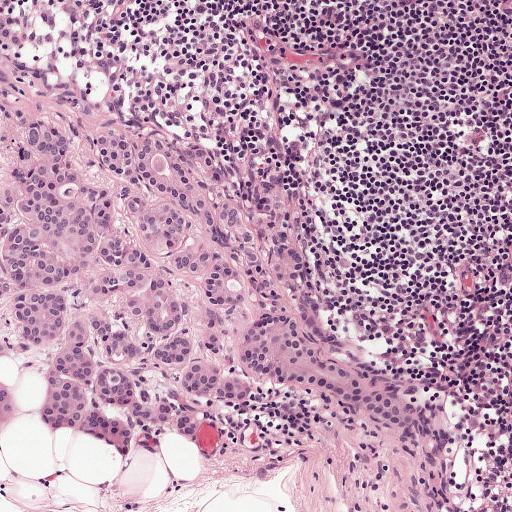
H&E-stained section of a sentinel lymph node (breast cancer), from a whole-slide image, viewed at about 10×: the field is about 0.5 mm across.
Outlines of three tumour regions, largest first (closed clockwise paths, crop pixels): region 1: (34, 118), (110, 187), (122, 236), (188, 300), (175, 334), (226, 378), (242, 327), (274, 313), (415, 416), (406, 431), (274, 381), (189, 399), (194, 434), (158, 425), (160, 453), (136, 426), (122, 463), (53, 433), (46, 371), (74, 323), (172, 336), (147, 332), (122, 294), (91, 300), (117, 266), (96, 252), (48, 291), (66, 298), (56, 334), (22, 338), (10, 302), (27, 292), (0, 299), (0, 202), (22, 216), (18, 151); region 2: (113, 125), (147, 127), (196, 145), (222, 168), (232, 203), (262, 248), (297, 248), (303, 264), (277, 283), (279, 301), (264, 311), (250, 305), (248, 289), (231, 316), (223, 350), (210, 355), (204, 345), (209, 310), (200, 295), (202, 278), (176, 274), (144, 244), (96, 150), (97, 132); region 3: (0, 381), (8, 388), (15, 411), (10, 422), (0, 422).
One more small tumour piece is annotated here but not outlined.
About 25% of the image area is annotated as tumour.